Question: 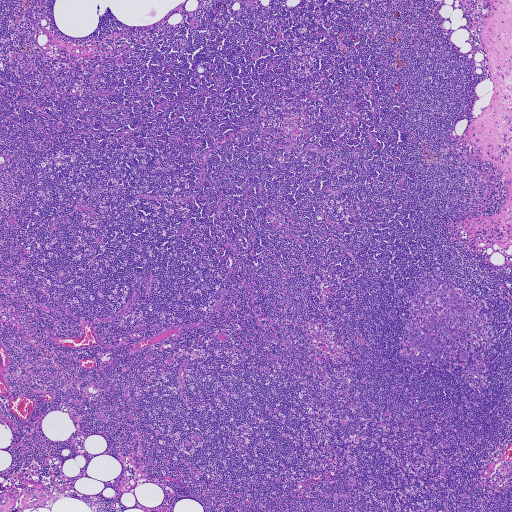
At roughly what magnification is this field shown?

Choices:
 (A) about 5×
 (B) about 10×
 (C) about 20×
 (D) about 2.5×
 (E) about 40×

Answer: (D) about 2.5×
Lymph node section stained with H&E, from a whole-slide image of a breast-cancer sentinel node. Magnification about 2.5×, about 1.9 mm across the frame.